Question: 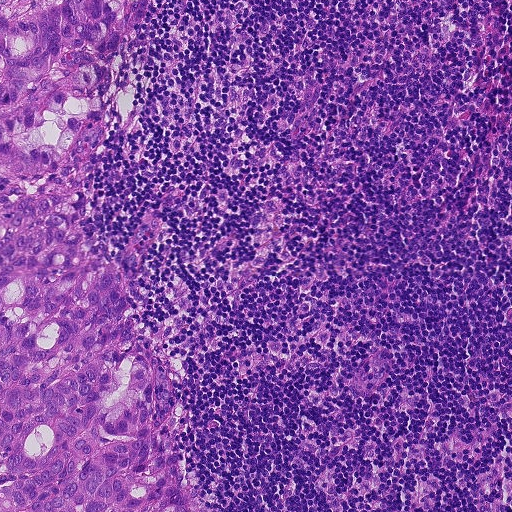
This is a crop of a whole-slide image: an H&E-stained breast-cancer sentinel lymph node section at roughly 10× magnification (the crop spans about 0.46 mm).
Roughly what share of this field is metastatic tumour?

Choices:
 (A) about 25% to 45%
 (B) none: no tumour is outlined
 (C) about 10% to 20%
 (D) about 50% or more
 (E) about 5% or less

Answer: (A) about 25% to 45%
About 25% of the field is tumour.
One metastatic tumour region; its boundary, reduced to 13 corners and listed clockwise: (0, 0), (143, 0), (100, 118), (108, 128), (87, 214), (113, 267), (130, 246), (142, 249), (124, 320), (172, 367), (165, 433), (206, 511), (0, 511).